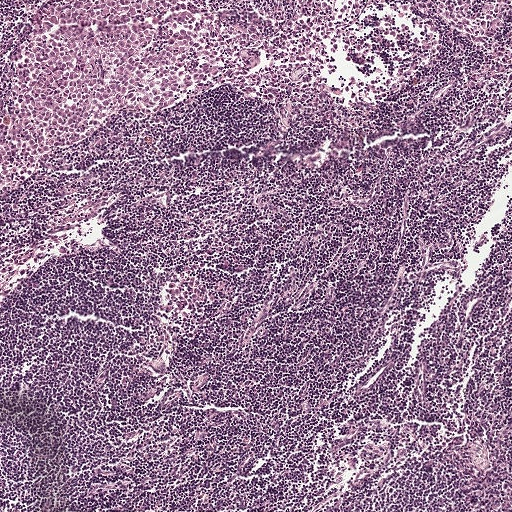
Lymph node section stained with H&E, from a whole-slide image of a breast-cancer sentinel node. Magnification about 5×, about 1 mm across the frame.
Question: Where is the metastatic tumour in this field? Give each region's outline as (x, y) pixel points.
Answer: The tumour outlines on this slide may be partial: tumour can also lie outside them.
Metastatic tumour outline, simplified to 14 points and listed clockwise in crop pixels (x, y): (127, 32), (190, 60), (214, 63), (218, 79), (214, 87), (171, 107), (118, 113), (66, 152), (16, 151), (3, 143), (0, 131), (6, 88), (23, 45), (38, 39).
The annotated tumour makes up about 5% of the crop.